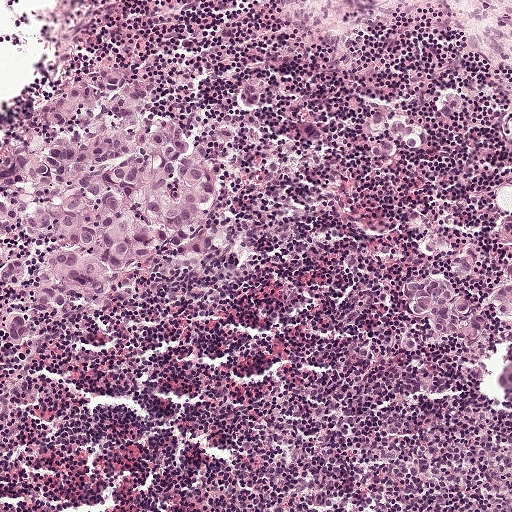
A 0.5-mm field of an H&E-stained sentinel lymph node from a breast-cancer patient (whole-slide image), shown at about 10×.
Boundaries of seven metastatic tumour regions, simplified and listed clockwise, largest first: region 1: (106, 65), (124, 75), (146, 112), (174, 125), (211, 162), (209, 262), (184, 260), (184, 244), (136, 257), (97, 306), (79, 315), (30, 307), (44, 260), (66, 245), (29, 235), (6, 215), (0, 162), (18, 145), (52, 145), (54, 103), (74, 81), (99, 77); region 2: (428, 277), (442, 279), (459, 295), (469, 300), (476, 314), (486, 318), (485, 336), (478, 348), (472, 351), (465, 351), (451, 339), (437, 340), (430, 334), (429, 326), (410, 317), (403, 308), (399, 291), (402, 286), (411, 286); region 3: (372, 112), (400, 112), (420, 122), (427, 134), (427, 142), (424, 149), (418, 153), (412, 153), (398, 144), (396, 166), (383, 169), (373, 156), (372, 147), (377, 145), (378, 142), (368, 131); region 4: (18, 314), (26, 320), (26, 337), (18, 348), (12, 348), (6, 342), (5, 335), (2, 332), (2, 317), (6, 315); region 5: (511, 287), (511, 319), (496, 314), (489, 307), (490, 300), (497, 291), (502, 288); region 6: (511, 222), (511, 239), (509, 239), (504, 234), (503, 233), (502, 230), (501, 230), (501, 225), (504, 224); region 7: (511, 334), (511, 355), (505, 348), (505, 342).
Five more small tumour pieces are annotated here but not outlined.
Tumour covers about 15% of the frame.